Question: 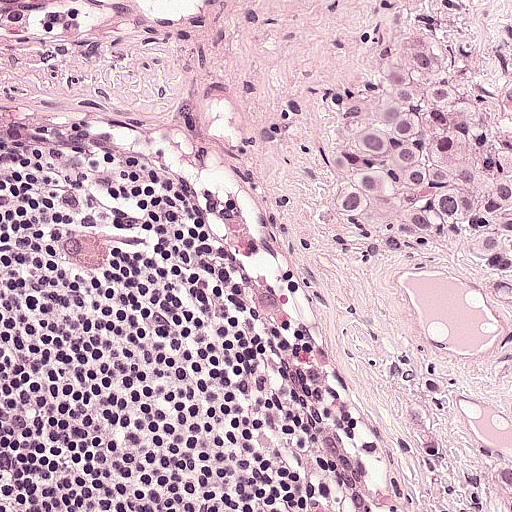
H&E-stained section of a sentinel lymph node (breast cancer), from a whole-slide image, viewed at about 20×: the field is about 0.25 mm across.
What fraction of the image area is metastatic tumour?

Choices:
 (A) about 50% or more
 (B) about 25% to 45%
 (C) about 10% to 20%
 (D) none: no tumour is outlined
 (E) about 5% or less

Answer: (C) about 10% to 20%
One metastatic tumour region; its boundary, reduced to 10 corners and listed clockwise: (413, 29), (468, 50), (511, 96), (511, 329), (477, 288), (426, 260), (362, 248), (313, 227), (333, 107), (372, 49).
One more annotated tumour region covers under 5% of the frame and lies mostly in its bottom right.
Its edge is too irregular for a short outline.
About 15% of the field is tumour.